Question: 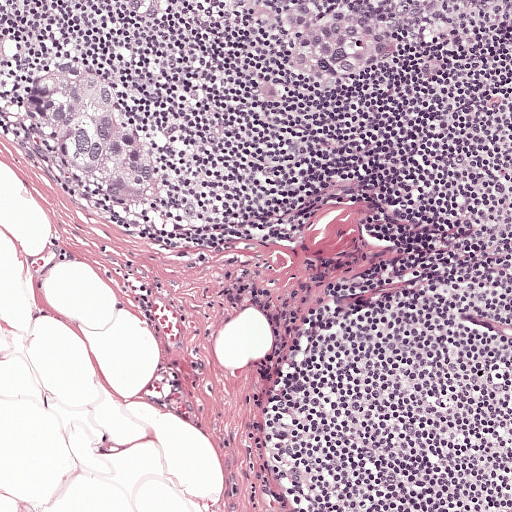
Which magnification is this H&E lymph node field most likely shown at?

Choices:
 (A) about 10×
 (B) about 20×
 (C) about 5×
 (D) about 40×
 (E) about 2.5×

Answer: (A) about 10×
This is a crop of a whole-slide image: an H&E-stained breast-cancer sentinel lymph node section at roughly 10× magnification (the crop spans about 0.5 mm).
Three metastatic tumour regions, each outlined as a closed clockwise path in crop pixels (x, y), largest first: region 1: (62, 59), (103, 66), (122, 82), (152, 143), (162, 170), (164, 199), (154, 208), (142, 207), (74, 176), (27, 144), (12, 119), (13, 87), (24, 75); region 2: (309, 0), (329, 8), (353, 6), (393, 22), (404, 32), (404, 46), (398, 55), (365, 81), (325, 86), (298, 75), (285, 77), (293, 85), (293, 99), (283, 104), (267, 104), (254, 97), (254, 86), (278, 77), (274, 64), (295, 44), (286, 35), (281, 9), (293, 1); region 3: (108, 0), (168, 0), (167, 12), (158, 27), (147, 31), (134, 30), (122, 23), (113, 11).
The annotated tumour makes up about 10% of the crop.